H&E-stained section of a sentinel lymph node (breast cancer), from a whole-slide image, viewed at about 5×: the field is about 1 mm across.
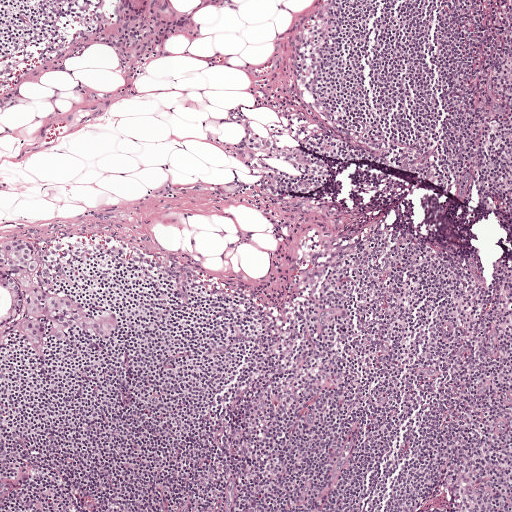
Metastatic tumour outline, simplified to 21 points and listed clockwise in crop pixels (x, y): (2, 238), (27, 242), (46, 261), (44, 270), (50, 282), (78, 301), (92, 308), (118, 310), (121, 328), (111, 343), (96, 342), (84, 334), (69, 331), (66, 342), (53, 342), (47, 324), (47, 355), (42, 363), (30, 342), (19, 333), (0, 330).
About 5% of this field is tumour.